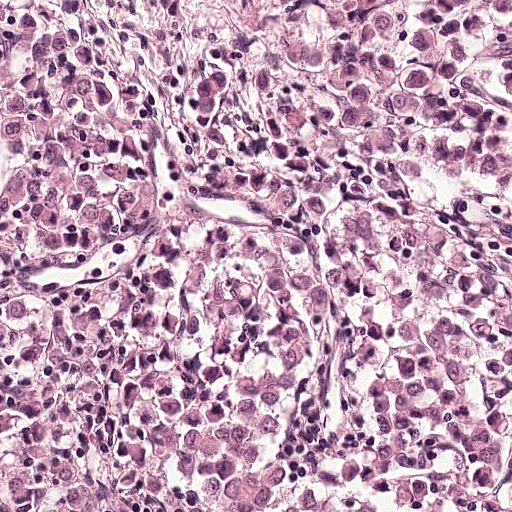
Lymph node section stained with H&E, from a whole-slide image of a breast-cancer sentinel node. Magnification about 20×, about 0.25 mm across the frame.
Question: Which parts of this field are metastatic tumour?
Answer: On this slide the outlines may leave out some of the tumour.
Metastatic tumour outline, simplified to 7 points and listed clockwise in crop pixels (x, y): (336, 188), (396, 199), (511, 251), (511, 511), (0, 511), (0, 236), (123, 197).
About 60% of the image area is annotated as tumour.